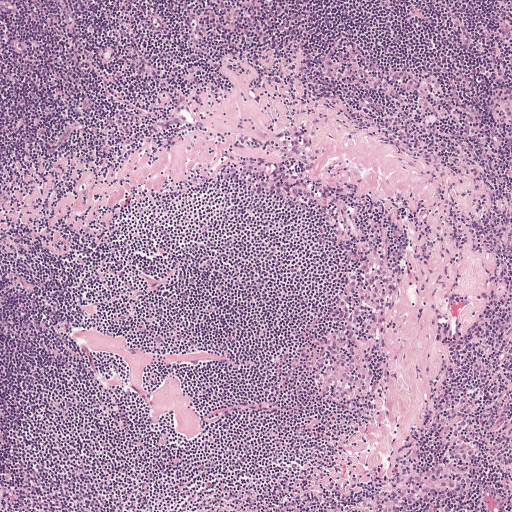
Lymph node section stained with H&E, from a whole-slide image of a breast-cancer sentinel node. Magnification about 5×, about 1 mm across the frame.